Question: 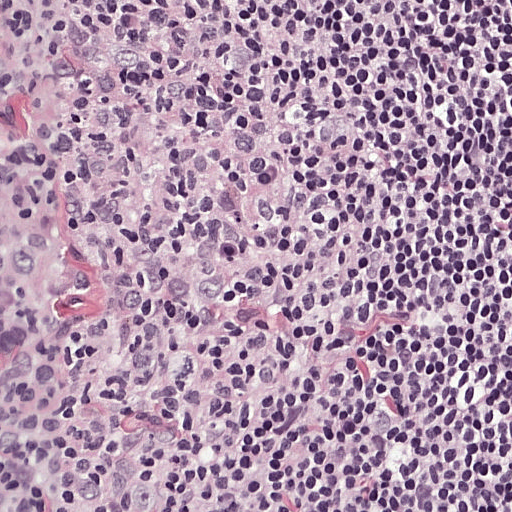
Which magnification is this H&E lymph node field most likely shown at?

Choices:
 (A) about 5×
 (B) about 20×
 (C) about 40×
 (D) about 10×
 (E) about 2.5×

Answer: (B) about 20×
A 0.25-mm field of an H&E-stained sentinel lymph node from a breast-cancer patient (whole-slide image), shown at about 20×.